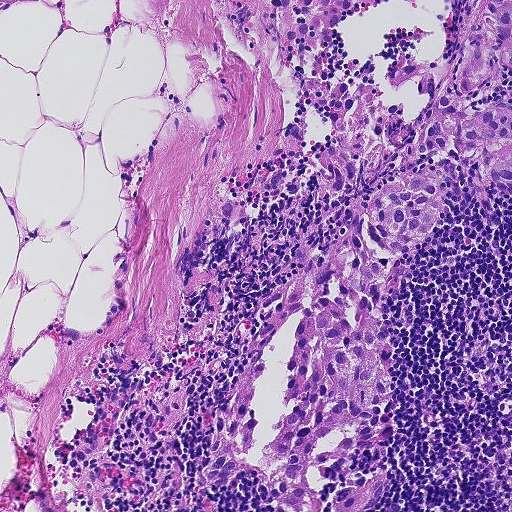
Lymph node section stained with H&E, from a whole-slide image of a breast-cancer sentinel node. Magnification about 10×, about 0.46 mm across the frame.
Outlines of two tumour regions, largest first (closed clockwise paths, crop pixels): region 1: (219, 0), (385, 0), (344, 13), (322, 68), (408, 122), (426, 106), (420, 78), (388, 90), (398, 57), (446, 76), (442, 100), (489, 3), (511, 0), (511, 195), (484, 177), (485, 214), (458, 182), (393, 287), (388, 488), (364, 511), (283, 511), (245, 470), (203, 494), (215, 400), (296, 246), (320, 253), (343, 204), (324, 202), (307, 159), (283, 178), (296, 193), (219, 220), (281, 169), (272, 149), (313, 76), (240, 41); region 2: (511, 498), (511, 511), (496, 511), (498, 510), (506, 500).
Tumour covers about 30% of the frame.